A 0.23-mm field of an H&E-stained sentinel lymph node from a breast-cancer patient (whole-slide image), shown at about 20×.
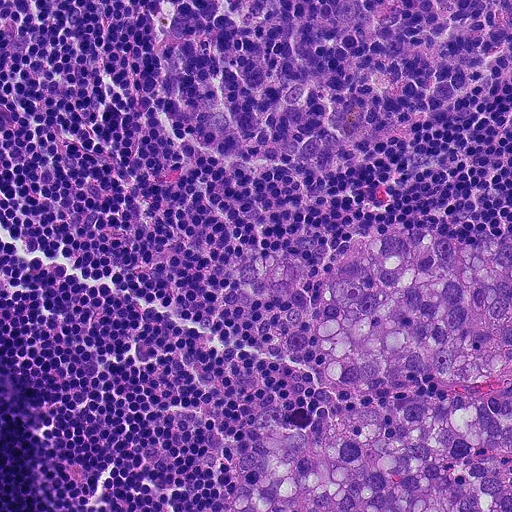
Tumour region outline (a closed clockwise path, crop pixels): (394, 226), (505, 244), (511, 511), (238, 511), (236, 467), (254, 413), (338, 420), (421, 394), (478, 400), (502, 381), (411, 373), (358, 394), (332, 386), (276, 322), (330, 284), (284, 309), (257, 305), (235, 288), (238, 260), (264, 248), (322, 262), (366, 229).
Tumour covers about 25% of the frame.